H&E-stained section of a sentinel lymph node (breast cancer), from a whole-slide image, viewed at about 20×: the field is about 0.25 mm across.
Question: 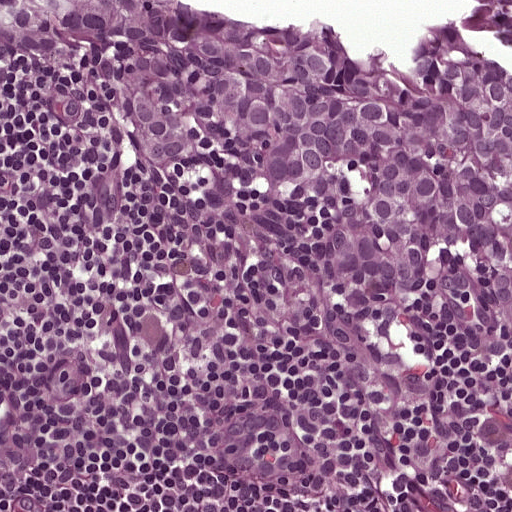
Estimate the proportion of this field that is metastatic tumour.

Choices:
 (A) about 10% to 20%
 (B) about 25% to 45%
 (C) about 50% or more
 (D) about 5% or less
 (E) none: no tumour is outlined

Answer: (B) about 25% to 45%
About 40% of the field is tumour.
Metastatic tumour outline, simplified to 15 points and listed clockwise in crop pixels (x, y): (0, 0), (187, 0), (280, 20), (316, 14), (382, 54), (446, 16), (511, 63), (511, 351), (430, 312), (359, 332), (330, 304), (288, 199), (152, 173), (92, 99), (0, 45).